Question: 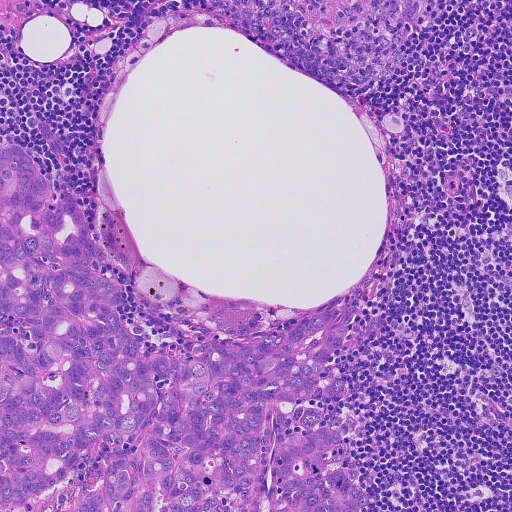
This is a crop of a whole-slide image: an H&E-stained breast-cancer sentinel lymph node section at roughly 10× magnification (the crop spans about 0.46 mm).
Estimate the proportion of this field that is metastatic tumour.

Choices:
 (A) about 10% to 20%
 (B) about 5% or less
 (C) about 25% to 45%
 (D) none: no tumour is outlined
 (E) about 50% or more

Answer: (C) about 25% to 45%
About 30% of the field is tumour.
The outlined metastatic tumour's edge, as a closed clockwise path of 21 points: (19, 144), (48, 201), (76, 202), (92, 268), (120, 289), (121, 325), (146, 358), (186, 363), (219, 336), (248, 342), (331, 310), (332, 325), (347, 320), (321, 399), (298, 423), (346, 422), (343, 468), (370, 497), (362, 508), (0, 511), (0, 148).
Question: 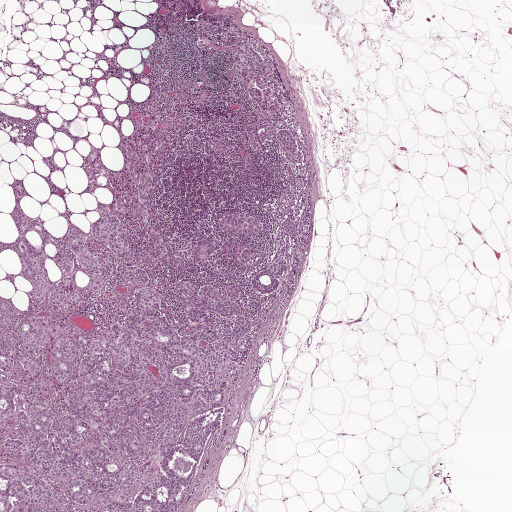
H&E-stained section of a sentinel lymph node (breast cancer), from a whole-slide image, viewed at about 2.5×: the field is about 2.0 mm across.
Estimate the proportion of this field that is metastatic tumour.

Choices:
 (A) about 10% to 20%
 (B) about 25% to 45%
 (C) none: no tumour is outlined
 (D) about 5% or less
 (E) about 50% or more

Answer: (B) about 25% to 45%
Six metastatic tumour regions, each outlined as a closed clockwise path in crop pixels (x, y), largest first: region 1: (159, 109), (173, 266), (140, 265), (176, 336), (234, 328), (183, 324), (174, 288), (208, 270), (196, 240), (241, 261), (224, 216), (264, 229), (244, 265), (212, 257), (213, 283), (253, 299), (288, 266), (232, 342), (221, 427), (173, 457), (199, 463), (176, 511), (95, 511), (141, 485), (0, 511), (0, 298), (78, 340), (136, 305), (119, 261), (75, 310), (28, 310), (11, 183), (39, 253), (75, 226), (93, 254), (124, 173), (153, 253), (125, 168); region 2: (246, 43), (250, 44), (259, 54), (267, 67), (263, 74), (255, 80), (254, 85), (261, 92), (262, 99), (252, 98), (247, 92), (253, 84), (246, 81), (241, 75), (233, 59), (236, 49); region 3: (91, 148), (97, 150), (103, 165), (110, 170), (110, 174), (107, 176), (101, 175), (97, 180), (96, 186), (92, 191), (88, 189), (88, 177), (84, 166), (84, 159); region 4: (285, 130), (291, 134), (296, 140), (300, 160), (296, 164), (289, 163), (276, 137), (278, 131); region 5: (276, 110), (278, 113), (277, 123), (275, 128), (260, 137), (259, 140), (261, 147), (260, 149), (255, 149), (252, 143), (255, 136), (255, 129), (256, 127), (264, 125), (272, 119), (271, 112); region 6: (170, 89), (172, 92), (170, 98), (162, 106), (166, 100), (166, 97), (164, 94), (164, 91).
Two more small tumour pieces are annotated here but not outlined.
About 25% of the field is tumour.
Question: 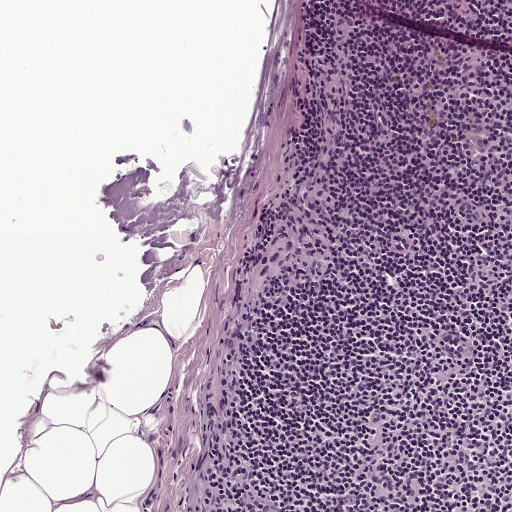
A 0.5-mm field of an H&E-stained sentinel lymph node from a breast-cancer patient (whole-slide image), shown at about 10×.
Estimate the proportion of this field that is metastatic tumour.

Choices:
 (A) about 5% or less
 (B) none: no tumour is outlined
 (C) about 25% to 45%
 (D) about 50% or more
 (E) about 10% to 20%

Answer: (A) about 5% or less
Under 5% of the field is tumour.
One metastatic tumour region; its boundary, reduced to 12 corners and listed clockwise: (319, 182), (320, 186), (336, 191), (340, 204), (325, 276), (315, 288), (304, 278), (298, 260), (276, 280), (241, 290), (256, 246), (306, 188).
Question: 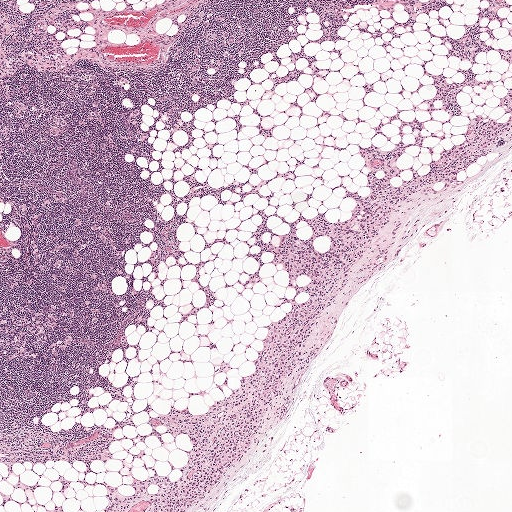
H&E-stained section of a sentinel lymph node (breast cancer), from a whole-slide image, viewed at about 2.5×: the field is about 2.0 mm across.
Estimate the proportion of this field that is metastatic tumour.

Choices:
 (A) about 5% or less
 (B) about 25% to 45%
 (C) about 10% to 20%
 (D) about 50% or more
 (E) none: no tumour is outlined

Answer: (C) about 10% to 20%
Boundaries of four metastatic tumour regions, simplified and listed clockwise, largest first: region 1: (422, 69), (490, 79), (454, 102), (494, 120), (506, 119), (498, 97), (511, 86), (511, 138), (402, 200), (246, 452), (193, 511), (139, 511), (147, 500), (104, 511), (104, 487), (76, 481), (78, 458), (10, 472), (0, 422), (80, 444), (121, 420), (201, 416), (241, 388), (294, 294), (268, 241), (287, 230), (305, 239), (313, 227), (292, 225), (298, 213), (348, 216), (346, 187), (367, 192), (358, 141), (410, 143), (396, 156), (399, 185), (472, 124), (428, 104); region 2: (503, 0), (510, 5), (501, 8), (498, 13), (507, 16), (507, 20), (502, 22), (500, 26), (493, 21), (484, 20), (483, 22), (497, 39), (490, 40), (484, 34), (483, 36), (493, 45), (502, 48), (511, 47), (511, 62), (510, 63), (501, 62), (496, 52), (490, 50), (478, 55), (475, 61), (469, 62), (461, 52), (459, 37), (470, 29), (473, 21), (486, 6), (496, 5); region 3: (59, 473), (63, 473), (70, 481), (69, 486), (65, 490), (66, 495), (62, 502), (63, 498), (60, 489), (61, 481), (49, 486), (31, 488), (34, 492), (34, 495), (27, 500), (27, 503), (22, 504), (20, 506), (17, 506), (12, 500), (6, 500), (4, 504), (0, 505), (0, 487), (8, 495), (22, 500), (22, 495), (20, 489), (11, 486), (11, 482), (16, 482), (18, 480), (19, 476), (25, 482), (33, 482), (36, 478), (40, 482), (47, 483), (51, 479), (57, 478); region 4: (41, 503), (42, 503), (52, 508), (54, 504), (56, 504), (57, 505), (62, 503), (61, 508), (64, 511), (45, 511), (42, 510).
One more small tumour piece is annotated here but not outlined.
About 15% of the field is tumour.